Image:
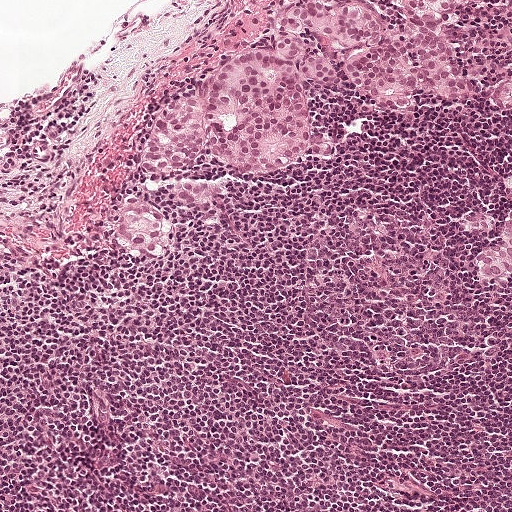
Lymph node section stained with H&E, from a whole-slide image of a breast-cancer sentinel node. Magnification about 10×, about 0.5 mm across the frame.
Question:
Is there metastatic carcinoma in this field?
Answer:
Yes.
Outlines of four tumour regions, largest first (closed clockwise paths, crop pixels): region 1: (287, 0), (366, 0), (399, 28), (403, 12), (381, 0), (468, 0), (457, 25), (448, 26), (462, 80), (470, 84), (466, 104), (416, 95), (416, 107), (402, 113), (377, 105), (344, 66), (343, 47), (310, 31), (307, 41), (337, 77), (303, 79), (314, 132), (333, 140), (334, 158), (249, 176), (209, 140), (192, 163), (162, 175), (138, 165), (160, 104), (192, 94), (197, 80), (230, 59), (273, 48); region 2: (125, 195), (137, 195), (154, 204), (172, 226), (172, 238), (166, 247), (168, 255), (165, 258), (149, 258), (129, 250), (123, 246), (117, 238), (115, 229); region 3: (511, 208), (511, 272), (504, 275), (497, 280), (494, 280), (492, 280), (491, 280), (485, 279), (485, 278), (484, 278), (482, 278), (482, 276), (477, 274), (477, 272), (474, 271), (474, 267), (478, 255), (479, 255), (480, 252), (491, 240), (498, 236), (498, 235), (502, 233), (506, 228), (507, 218), (510, 214); region 4: (511, 75), (511, 110), (506, 110), (505, 109), (503, 109), (498, 106), (492, 100), (491, 100), (499, 86).
The annotated tumour makes up about 15% of the crop.